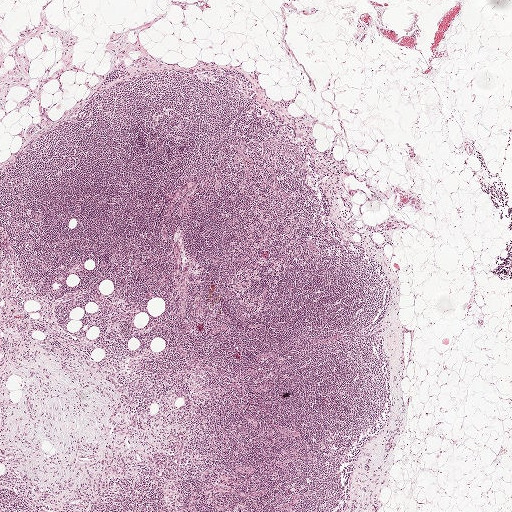
H&E-stained section of a sentinel lymph node (breast cancer), from a whole-slide image, viewed at about 2.5×: the field is about 2.0 mm across.
Question: Does this lymph node field contain metastatic tumour?
Answer: No. No metastatic tumour is outlined in this field.